H&E-stained section of a sentinel lymph node (breast cancer), from a whole-slide image, viewed at about 20×: the field is about 0.25 mm across.
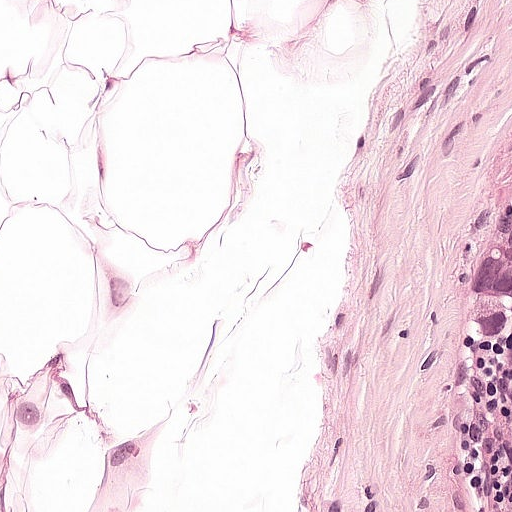
Question: Which parts of this field are metastatic tumour?
Answer: Tumour region outline (a closed clockwise path, crop pixels): (511, 133), (511, 511), (398, 511), (398, 343), (424, 270).
The annotated tumour makes up about 10% of the crop.